Question: 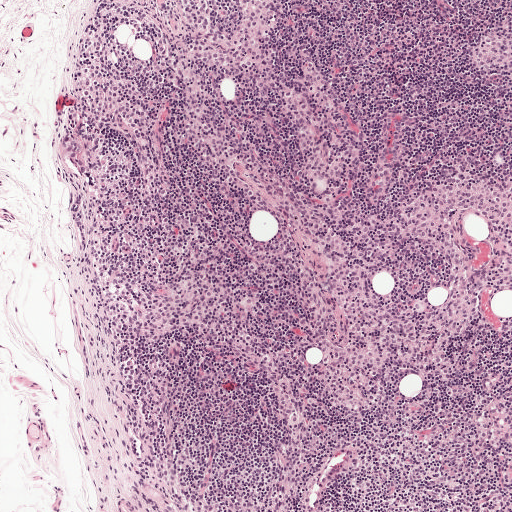
Which magnification is this H&E lymph node field most likely shown at?

Choices:
 (A) about 5×
 (B) about 40×
 (C) about 10×
 (D) about 20×
 (E) about 2.5×

Answer: (A) about 5×
A 1-mm field of an H&E-stained sentinel lymph node from a breast-cancer patient (whole-slide image), shown at about 5×.
The outlined metastatic tumour's edge, as a closed clockwise path of 10 points: (70, 130), (77, 132), (84, 140), (83, 156), (87, 170), (82, 173), (64, 160), (57, 147), (58, 139), (63, 133).
The annotated tumour makes up under 5% of the crop.
Question: 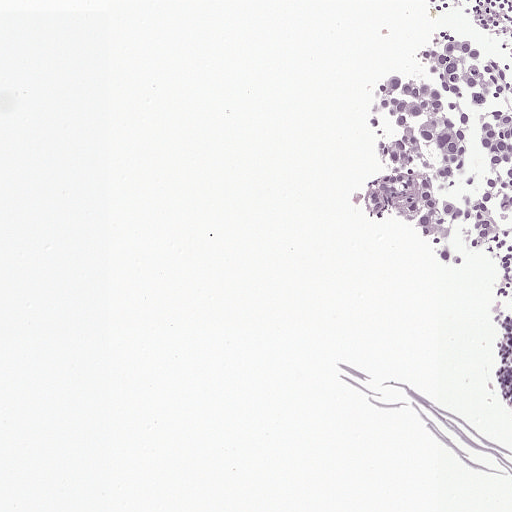
Which magnification is this H&E lymph node field most likely shown at?

Choices:
 (A) about 5×
 (B) about 40×
 (C) about 20×
 (D) about 2.5×
 (E) about 10×

Answer: (E) about 10×
A 0.5-mm field of an H&E-stained sentinel lymph node from a breast-cancer patient (whole-slide image), shown at about 10×.
The outlined metastatic tumour's edge, as a closed clockwise path of 14 points: (446, 36), (467, 41), (511, 89), (511, 246), (465, 269), (423, 258), (406, 244), (399, 222), (356, 214), (368, 170), (367, 104), (376, 82), (413, 63), (423, 45).
About 10% of this field is tumour.
Question: 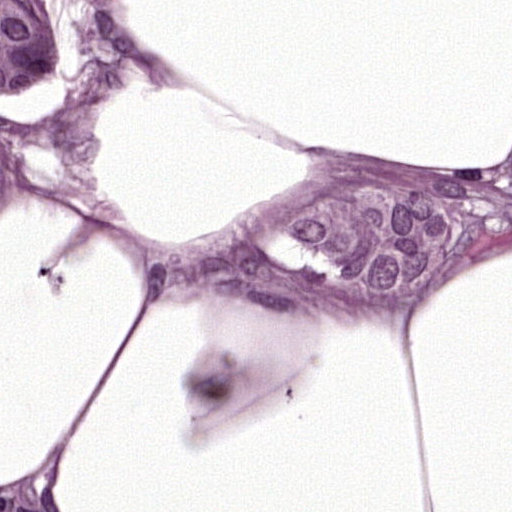
Which magnification is this H&E lymph node field most likely shown at?

Choices:
 (A) about 20×
 (B) about 2.5×
 (C) about 10×
 (D) about 40×
 (E) about 5×

Answer: (D) about 40×
This is a crop of a whole-slide image: an H&E-stained breast-cancer sentinel lymph node section at roughly 40× magnification (the crop spans about 0.12 mm).
Outlines of two tumour regions, largest first (closed clockwise paths, crop pixels): region 1: (411, 186), (438, 201), (460, 224), (456, 255), (434, 276), (403, 284), (372, 284), (283, 244), (257, 226), (347, 195); region 2: (0, 0), (11, 0), (30, 16), (52, 61), (45, 97), (0, 98).
About 5% of this field is tumour.
Question: 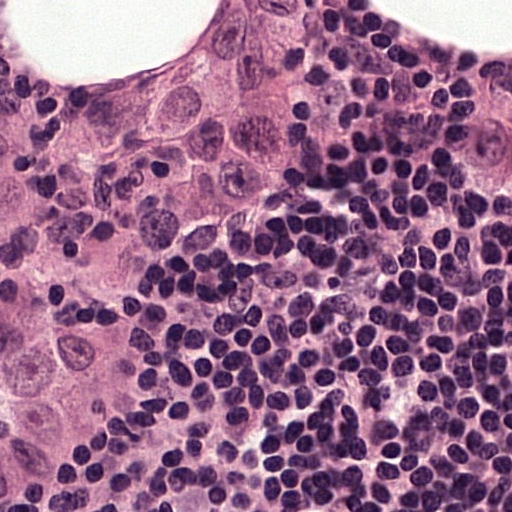
Which magnification is this H&E lymph node field most likely shown at?

Choices:
 (A) about 5×
 (B) about 20×
 (C) about 2.5×
 (D) about 10×
 (E) about 40×

Answer: (E) about 40×
H&E-stained section of a sentinel lymph node (breast cancer), from a whole-slide image, viewed at about 40×: the field is about 0.12 mm across.
Two metastatic tumour regions, each outlined as a closed clockwise path in crop pixels (x, y), largest first: region 1: (168, 0), (333, 0), (333, 86), (316, 145), (152, 350), (125, 454), (89, 509), (0, 511), (0, 27), (21, 72), (84, 72), (125, 59); region 2: (511, 54), (511, 177), (498, 168), (489, 168), (484, 159), (466, 154), (461, 145), (452, 145), (452, 141), (443, 136), (443, 131), (430, 122), (430, 86), (434, 86), (434, 81), (452, 72), (480, 72), (484, 63), (502, 63).
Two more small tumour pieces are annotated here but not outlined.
Tumour covers about 45% of the frame.